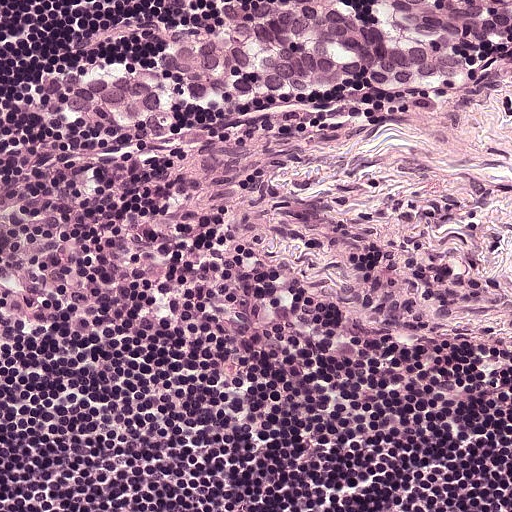
A 0.25-mm field of an H&E-stained sentinel lymph node from a breast-cancer patient (whole-slide image), shown at about 20×.
Question: Outline the metastatic carcinoma in this image, as closed paths of (x, y) pixel coordinates.
Answer: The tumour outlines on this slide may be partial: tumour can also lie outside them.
The outlined metastatic tumour's edge, as a closed clockwise path of 21 points: (228, 0), (346, 0), (372, 14), (378, 0), (484, 0), (511, 13), (511, 32), (476, 38), (476, 65), (452, 80), (378, 81), (350, 72), (255, 101), (180, 102), (148, 124), (110, 110), (62, 112), (45, 86), (44, 76), (66, 64), (145, 58).
The annotated tumour makes up about 15% of the crop.